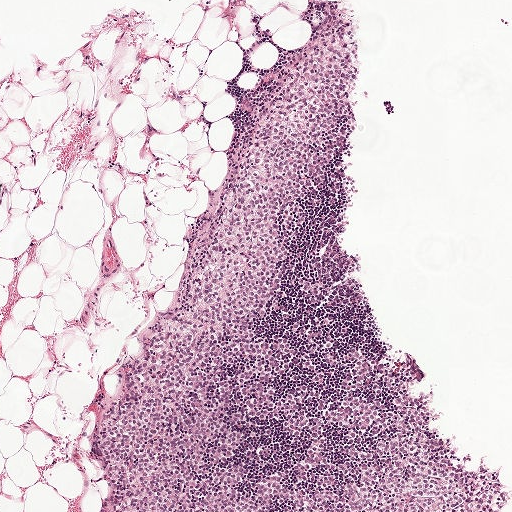
This is a crop of a whole-slide image: an H&E-stained breast-cancer sentinel lymph node section at roughly 5× magnification (the crop spans about 1 mm).
This field holds annotated metastatic tumour.
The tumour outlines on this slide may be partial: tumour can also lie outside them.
Tumour region outline (a closed clockwise path, crop pixels): (311, 10), (363, 14), (355, 300), (489, 495), (488, 511), (107, 511), (118, 393), (235, 178), (242, 132), (289, 27).
The annotated tumour makes up about 40% of the crop.